Question: 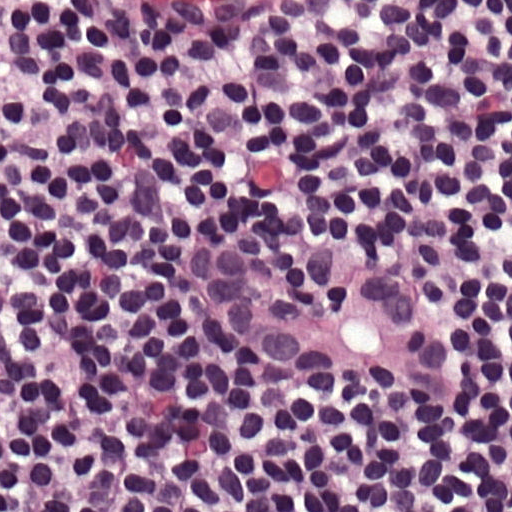
Which magnification is this H&E lymph node field most likely shown at?

Choices:
 (A) about 40×
 (B) about 10×
 (C) about 2.5×
 (D) about 20×
 (E) about 5×

Answer: (A) about 40×
H&E-stained section of a sentinel lymph node (breast cancer), from a whole-slide image, viewed at about 40×: the field is about 0.12 mm across.
One metastatic tumour region; its boundary, reduced to 13 corners and listed clockwise: (203, 229), (307, 230), (386, 253), (465, 305), (481, 338), (483, 378), (471, 419), (433, 429), (360, 402), (322, 402), (286, 384), (175, 286), (173, 247).
About 15% of this field is tumour.